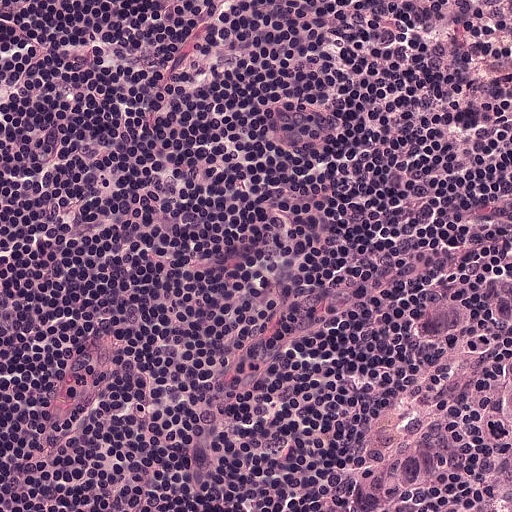
H&E-stained section of a sentinel lymph node (breast cancer), from a whole-slide image, viewed at about 20×: the field is about 0.25 mm across.
Metastatic tumour outline, simplified to 11 points and listed clockwise in crop pixels (x, y): (510, 254), (511, 511), (413, 511), (416, 506), (409, 511), (351, 511), (354, 486), (405, 417), (405, 323), (416, 300), (436, 278).
Tumour covers about 10% of the frame.